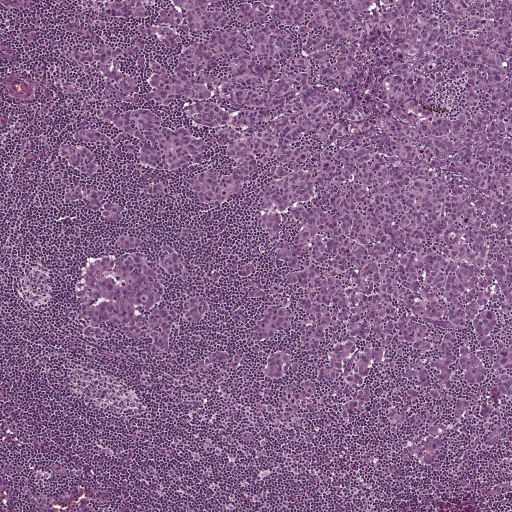
H&E-stained section of a sentinel lymph node (breast cancer), from a whole-slide image, viewed at about 5×: the field is about 1 mm across.
Metastatic tumour outline, simplified to 20 points and listed clockwise in crop pixels (x, y): (108, 0), (511, 0), (511, 450), (280, 423), (264, 345), (196, 369), (253, 332), (234, 284), (156, 360), (78, 332), (117, 234), (200, 277), (265, 248), (236, 201), (175, 243), (200, 201), (140, 159), (94, 176), (125, 222), (61, 198).
The annotated tumour makes up about 60% of the crop.